Question: 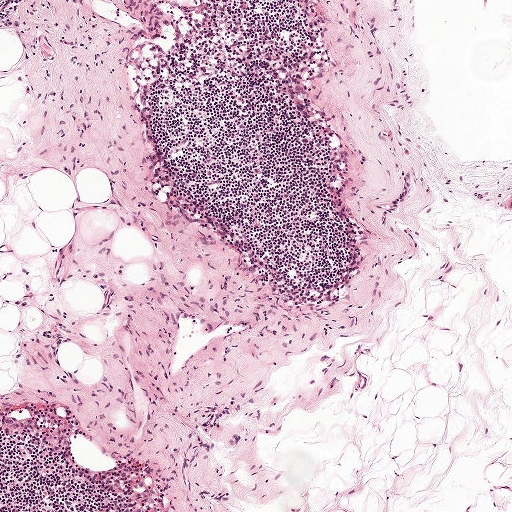
Lymph node section stained with H&E, from a whole-slide image of a breast-cancer sentinel node. Magnification about 5×, about 1 mm across the frame.
What fraction of the image area is metastatic tumour?

Choices:
 (A) about 5% or less
 (B) none: no tumour is outlined
 (C) about 10% to 20%
 (D) about 25% to 45%
 (E) about 50% or more

Answer: (B) none: no tumour is outlined
No metastatic tumour is outlined in this field.